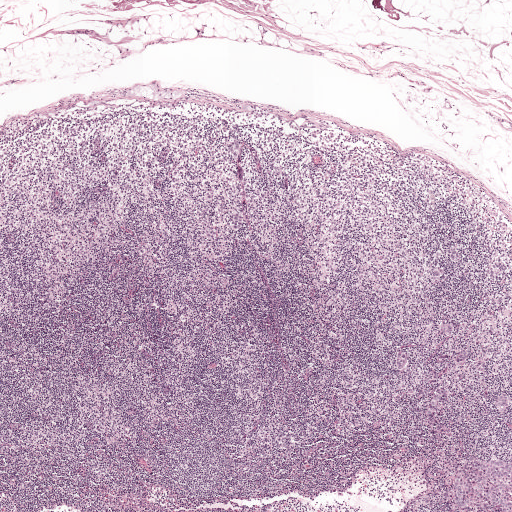
A 2.0-mm field of an H&E-stained sentinel lymph node from a breast-cancer patient (whole-slide image), shown at about 2.5×.
Outlines of the eight largest metastatic tumour regions, each a closed clockwise path in crop pixels (x, y), largest first: region 1: (484, 452), (511, 458), (511, 511), (444, 511), (446, 506), (444, 500), (424, 507), (421, 511), (407, 511), (416, 505), (449, 490), (438, 483), (434, 470), (438, 465), (451, 459); region 2: (446, 388), (448, 393), (446, 406), (440, 409), (436, 421), (431, 424), (424, 415), (426, 402), (434, 392); region 3: (504, 260), (509, 265), (509, 272), (506, 276), (494, 282), (488, 282), (484, 270), (487, 264); region 4: (457, 244), (465, 251), (464, 263), (458, 268), (452, 267), (445, 257), (446, 249), (451, 245); region 5: (236, 138), (244, 145), (241, 158), (236, 162), (230, 162), (224, 151), (229, 140); region 6: (234, 211), (244, 214), (245, 220), (243, 232), (238, 235), (231, 232), (226, 220), (228, 213); region 7: (444, 265), (448, 275), (446, 281), (442, 285), (436, 287), (430, 286), (427, 280), (428, 275), (431, 269), (436, 266); region 8: (503, 392), (511, 399), (511, 407), (510, 412), (506, 415), (501, 414), (496, 411), (492, 406), (493, 400), (497, 395).
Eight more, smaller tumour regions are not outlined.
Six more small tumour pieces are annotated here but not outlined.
The annotated tumour makes up about 5% of the crop.